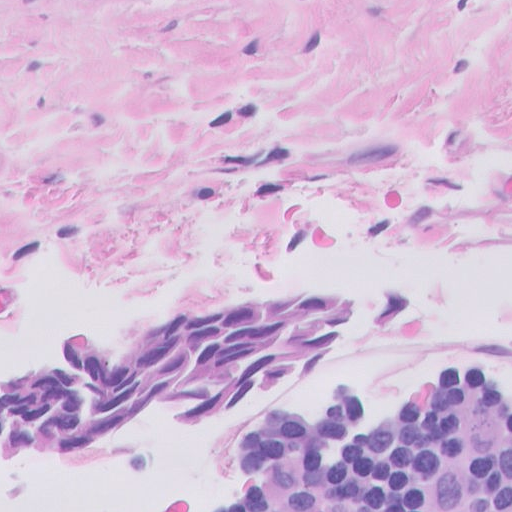
Lymph node section stained with H&E, from a whole-slide image of a breast-cancer sentinel node. Magnification about 40×, about 0.13 mm across the frame.
Question: Show where the tumour is in this image.
Answer: The outlined metastatic tumour's edge, as a closed clockwise path of 6 points: (427, 261), (410, 327), (154, 473), (0, 489), (0, 348), (177, 287).
About 20% of the image area is annotated as tumour.